Image:
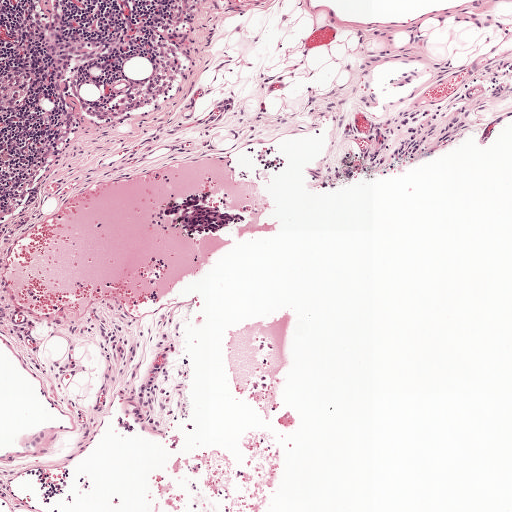
This is a crop of a whole-slide image: an H&E-stained breast-cancer sentinel lymph node section at roughly 5× magnification (the crop spans about 1 mm).
Question:
Which parts of this field are metastatic tumour? Answer with the outline of each region, in pixels.
Answer:
Outlines of two tumour regions, largest first (closed clockwise paths, crop pixels): region 1: (190, 192), (232, 192), (238, 202), (247, 206), (246, 223), (220, 234), (177, 236), (153, 225), (151, 220), (155, 209), (164, 199); region 2: (271, 157), (280, 157), (285, 162), (282, 169), (273, 172), (264, 169), (260, 161).
The annotated tumour makes up under 5% of the crop.